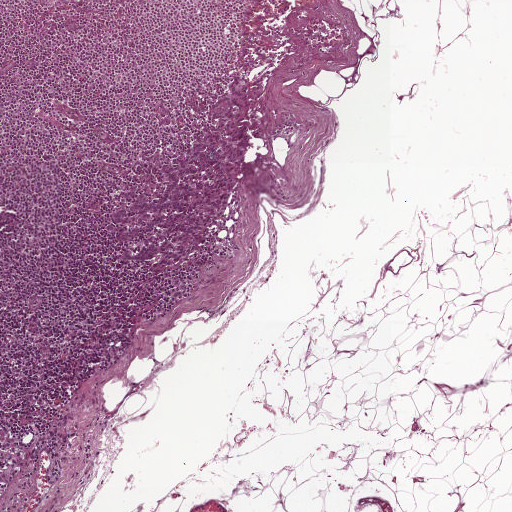
A 1-mm field of an H&E-stained sentinel lymph node from a breast-cancer patient (whole-slide image), shown at about 5×.
Tumour region outline (a closed clockwise path, crop pixels): (229, 74), (264, 79), (262, 127), (266, 139), (252, 138), (222, 216), (223, 244), (216, 242), (183, 272), (187, 283), (181, 299), (172, 298), (170, 272), (156, 278), (141, 268), (115, 268), (102, 223), (138, 164), (161, 151), (186, 148), (203, 121), (203, 106), (224, 92).
Tumour covers about 5% of the frame.